Image:
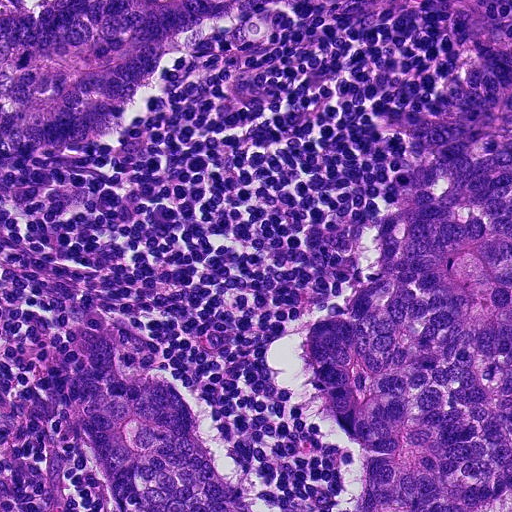
Lymph node section stained with H&E, from a whole-slide image of a breast-cancer sentinel node. Magnification about 20×, about 0.23 mm across the frame.
Question:
Does this lymph node field contain metastatic tumour?
Answer:
Yes.
Three metastatic tumour regions, each outlined as a closed clockwise path in crop pixels (x, y), largest first: region 1: (511, 36), (511, 511), (335, 511), (348, 500), (346, 456), (302, 376), (296, 334), (376, 233), (409, 107), (474, 52); region 2: (0, 0), (305, 0), (211, 38), (167, 64), (140, 106), (102, 141), (53, 150), (0, 143); region 3: (105, 325), (144, 345), (227, 444), (274, 511), (116, 511), (100, 470), (70, 436), (56, 374), (62, 331).
About 45% of the image area is annotated as tumour.